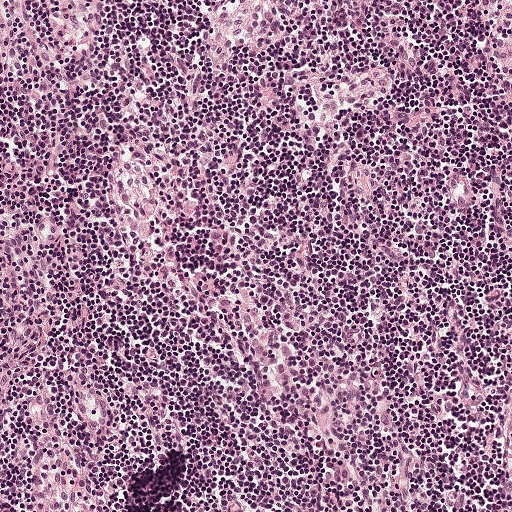
H&E-stained section of a sentinel lymph node (breast cancer), from a whole-slide image, viewed at about 10×: the field is about 0.5 mm across.